Image:
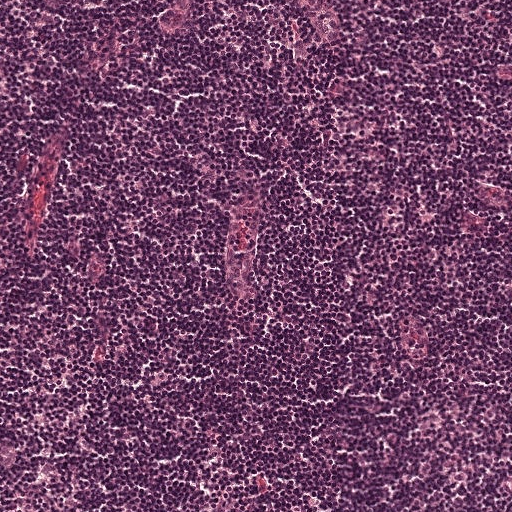
Lymph node section stained with H&E, from a whole-slide image of a breast-cancer sentinel node. Magnification about 10×, about 0.5 mm across the frame.
Question:
Is any metastatic breast cancer visible in this crop?
Answer:
No, this field holds no outlined metastasis.